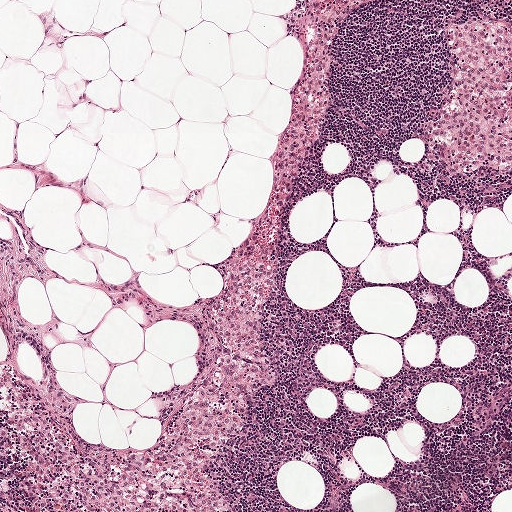
A 1-mm field of an H&E-stained sentinel lymph node from a breast-cancer patient (whole-slide image), shown at about 5×.
Question: Is there metastatic carcinoma in this field?
Answer: No, this field holds no outlined metastasis.